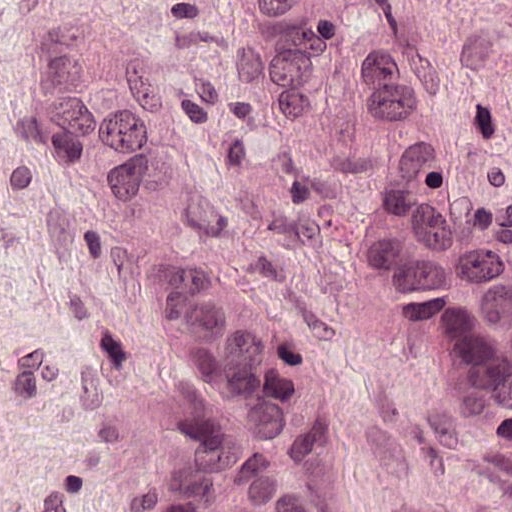
A 0.12-mm field of an H&E-stained sentinel lymph node from a breast-cancer patient (whole-slide image), shown at about 40×.
Metastatic tumour is annotated in this field.
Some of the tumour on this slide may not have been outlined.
Boundaries of three metastatic tumour regions, simplified and listed clockwise, largest first: region 1: (101, 13), (151, 39), (206, 103), (256, 242), (316, 318), (327, 400), (347, 450), (345, 511), (170, 511), (143, 297), (129, 266), (16, 139), (11, 95), (37, 53); region 2: (238, 0), (370, 1), (409, 27), (511, 245), (511, 481), (414, 396), (343, 246), (322, 153), (275, 135), (227, 64); region 3: (0, 0), (61, 0), (61, 2), (55, 2), (52, 8), (45, 8), (42, 10), (0, 10).
About 55% of the image area is annotated as tumour.